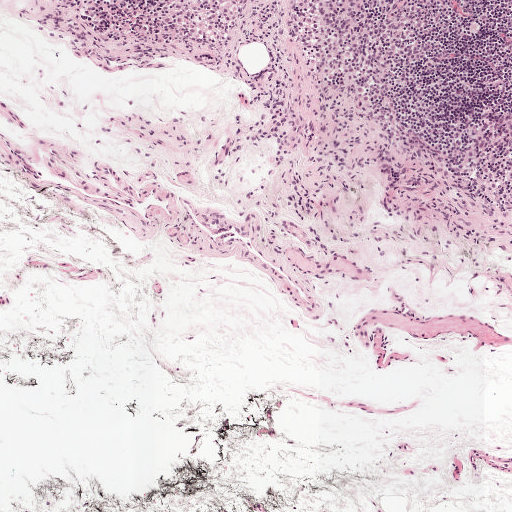
This is a crop of a whole-slide image: an H&E-stained breast-cancer sentinel lymph node section at roughly 5× magnification (the crop spans about 1 mm).